Question: 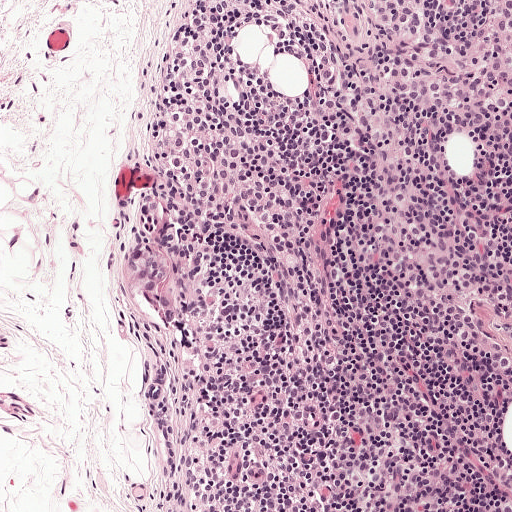
A 0.5-mm field of an H&E-stained sentinel lymph node from a breast-cancer patient (whole-slide image), shown at about 10×.
What fraction of the image area is metastatic tumour?

Choices:
 (A) about 25% to 45%
 (B) none: no tumour is outlined
 (C) about 50% or more
 (D) about 5% or less
 (E) about 10% to 20%

Answer: (D) about 5% or less
Under 5% of the field is tumour.
The outlined metastatic tumour's edge, as a closed clockwise path of 13 points: (143, 237), (158, 241), (171, 256), (173, 271), (170, 287), (177, 301), (179, 316), (167, 323), (132, 295), (124, 283), (118, 270), (120, 254), (129, 242).